Question: 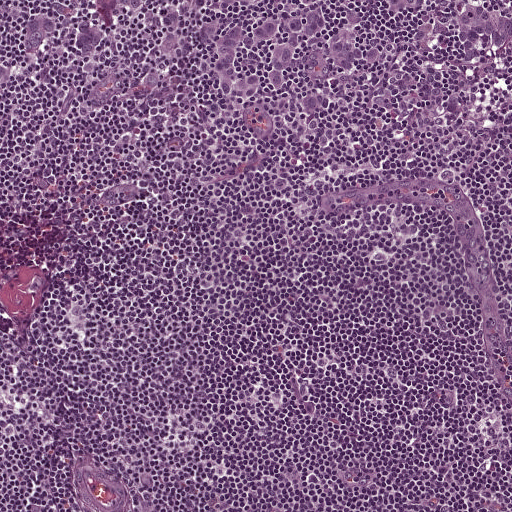
Lymph node section stained with H&E, from a whole-slide image of a breast-cancer sentinel node. Magnification about 10×, about 0.5 mm across the frame.
Roughly what share of this field is metastatic tumour?

Choices:
 (A) about 25% to 45%
 (B) about 10% to 20%
 (C) about 5% or less
 (D) about 50% or more
 (E) none: no tumour is outlined

Answer: (B) about 10% to 20%
About 15% of the field is tumour.
Metastatic tumour outline, simplified to 16 points and listed clockwise in crop pixels (x, y): (0, 0), (511, 0), (511, 36), (496, 56), (401, 54), (330, 100), (289, 114), (198, 91), (166, 120), (112, 111), (84, 116), (72, 112), (73, 70), (62, 61), (32, 63), (3, 142).